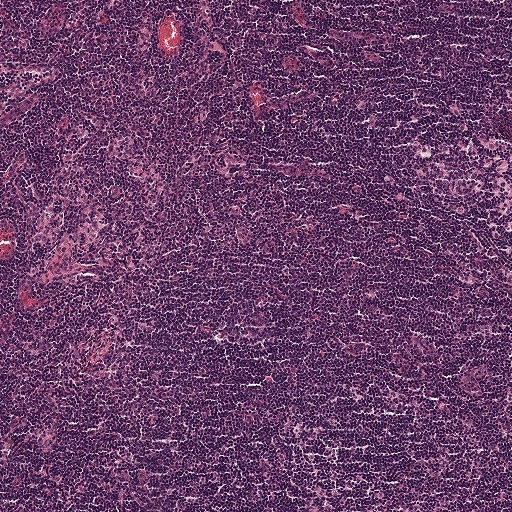
Lymph node section stained with H&E, from a whole-slide image of a breast-cancer sentinel node. Magnification about 5×, about 1 mm across the frame.
Question: Does this lymph node field contain metastatic tumour?
Answer: No. No metastatic tumour is outlined in this field.